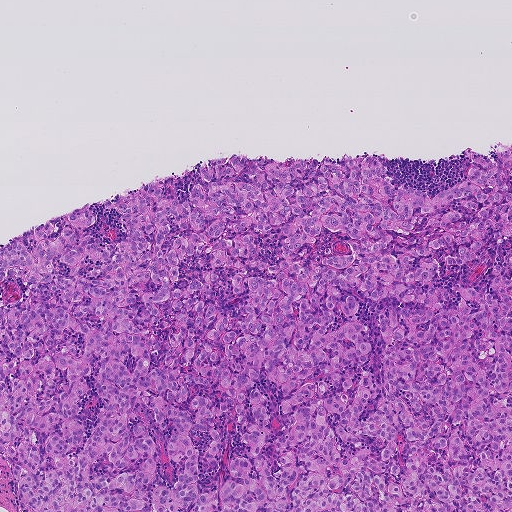
A 0.93-mm field of an H&E-stained sentinel lymph node from a breast-cancer patient (whole-slide image), shown at about 5×.
Question: Is there metastatic carcinoma in this field?
Answer: Yes.
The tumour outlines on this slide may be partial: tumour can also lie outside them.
Tumour region outline (a closed clockwise path, crop pixels): (511, 145), (511, 511), (24, 511), (0, 454), (0, 245), (31, 252), (33, 226), (57, 238), (90, 208), (78, 235), (112, 253), (124, 224), (102, 199), (164, 177), (182, 202), (206, 191), (200, 165), (236, 153), (369, 156), (387, 185), (432, 197).
The annotated tumour makes up about 65% of the crop.